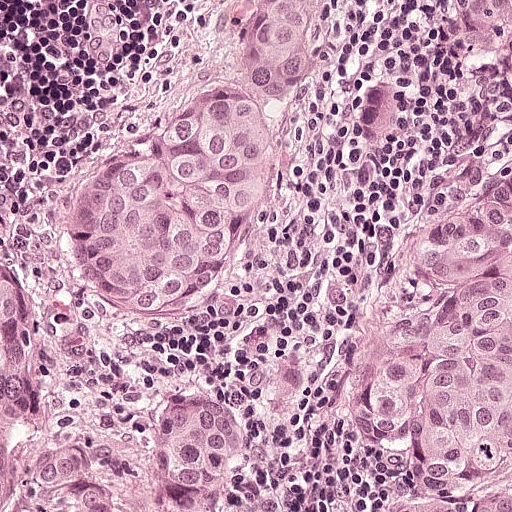
Lymph node section stained with H&E, from a whole-slide image of a breast-cancer sentinel node. Magnification about 20×, about 0.25 mm across the frame.
This field holds annotated metastatic tumour.
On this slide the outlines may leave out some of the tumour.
Outlines of two tumour regions, largest first (closed clockwise paths, crop pixels): region 1: (252, 0), (354, 0), (332, 72), (284, 137), (252, 236), (212, 290), (90, 339), (90, 364), (118, 396), (158, 373), (215, 379), (241, 419), (241, 487), (226, 510), (0, 511), (0, 204), (47, 234), (127, 114), (221, 40); region 2: (511, 0), (511, 511), (352, 511), (360, 462), (298, 462), (252, 430), (215, 336), (260, 353), (312, 328), (353, 324), (382, 290), (410, 230), (492, 114), (494, 90), (458, 1).
The annotated tumour makes up about 60% of the crop.